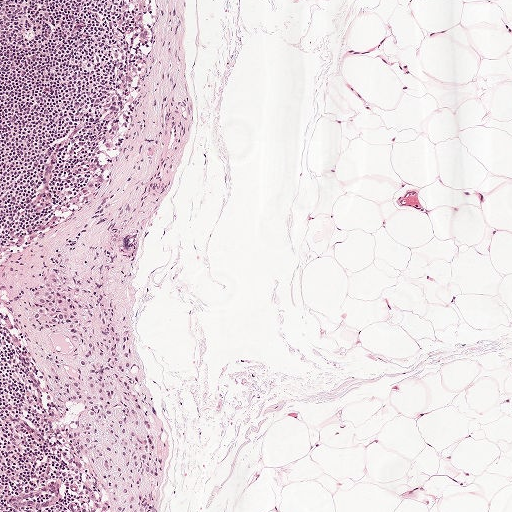
This is a crop of a whole-slide image: an H&E-stained breast-cancer sentinel lymph node section at roughly 5× magnification (the crop spans about 1 mm).
Tumour region outline (a closed clockwise path, crop pixels): (48, 274), (72, 284), (91, 311), (118, 316), (129, 330), (130, 369), (147, 390), (150, 426), (162, 456), (155, 480), (140, 480), (141, 511), (97, 511), (111, 499), (110, 483), (82, 445), (83, 408), (66, 384), (76, 370), (71, 360), (76, 347), (55, 330), (27, 322), (32, 292).
Tumour covers about 5% of the frame.